Image:
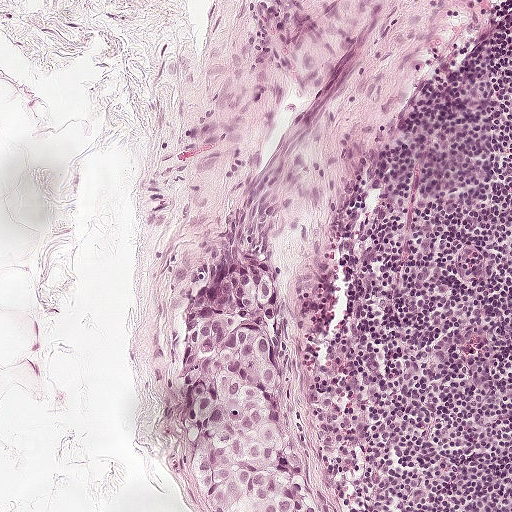
This is a crop of a whole-slide image: an H&E-stained breast-cancer sentinel lymph node section at roughly 10× magnification (the crop spans about 0.5 mm).
Question:
Describe where the metastatic carcinoma lies in this crop.
Answer:
Metastatic tumour outline, simplified to 12 points and listed clockwise in crop pixels (x, y): (224, 260), (279, 268), (272, 290), (292, 314), (290, 385), (301, 409), (300, 470), (313, 511), (197, 511), (184, 418), (184, 356), (195, 297).
Tumour covers about 10% of the frame.